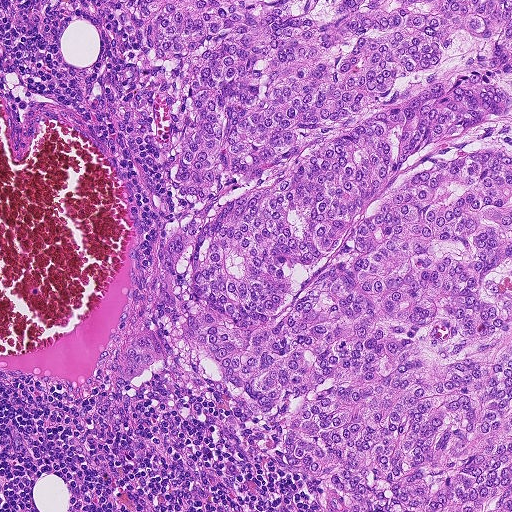
A 0.46-mm field of an H&E-stained sentinel lymph node from a breast-cancer patient (whole-slide image), shown at about 10×.
Metastatic tumour outline, simplified to 22 points and listed clockwise in crop pixels (x, y): (511, 0), (511, 511), (321, 511), (323, 478), (280, 461), (299, 398), (256, 413), (193, 338), (157, 342), (152, 364), (113, 382), (106, 359), (143, 327), (128, 256), (134, 245), (154, 258), (216, 198), (192, 197), (173, 180), (189, 86), (150, 41), (142, 1).
The annotated tumour makes up about 60% of the crop.